Image:
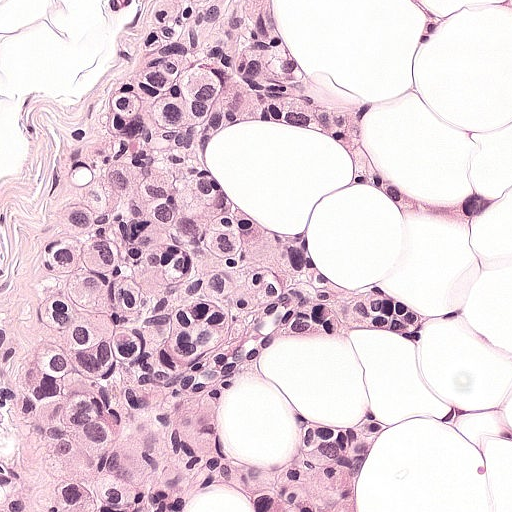
This is a crop of a whole-slide image: an H&E-stained breast-cancer sentinel lymph node section at roughly 20× magnification (the crop spans about 0.25 mm).
Question:
Is any metastatic breast cancer visible in this crop?
Answer:
Yes.
One metastatic tumour region; its boundary, reduced to 21 corners and listed clockwise: (254, 0), (356, 96), (370, 159), (490, 188), (483, 214), (440, 218), (336, 184), (309, 118), (204, 136), (236, 205), (298, 220), (309, 259), (424, 320), (279, 331), (218, 390), (237, 448), (371, 401), (359, 511), (0, 511), (0, 289), (132, 4).
About 50% of the image area is annotated as tumour.